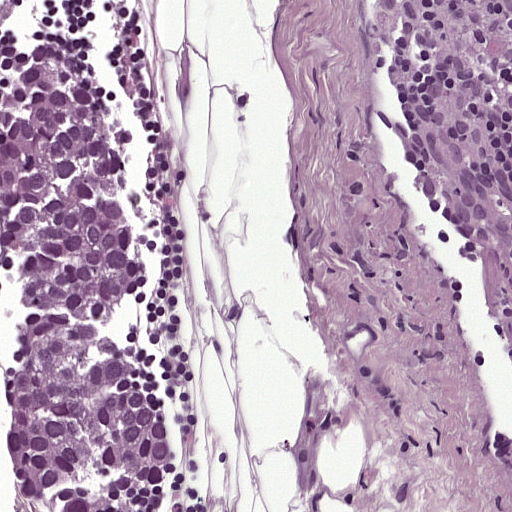
This is a crop of a whole-slide image: an H&E-stained breast-cancer sentinel lymph node section at roughly 20× magnification (the crop spans about 0.25 mm).
The outlined metastatic tumour's edge, as a closed clockwise path of 16 points: (66, 30), (91, 44), (118, 87), (132, 136), (126, 186), (151, 282), (120, 321), (120, 342), (156, 377), (174, 422), (174, 477), (136, 511), (36, 511), (0, 476), (0, 53), (16, 33).
Tumour covers about 25% of the frame.